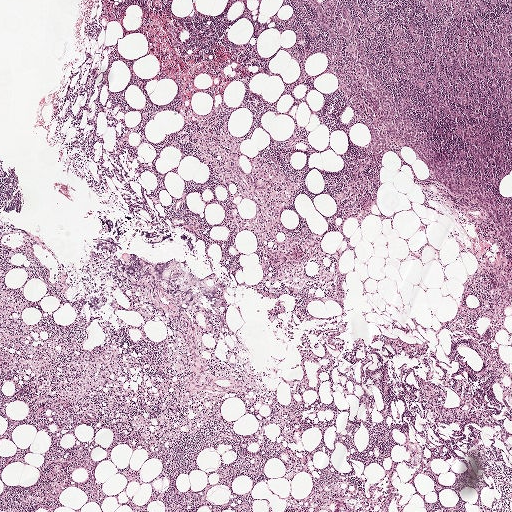
Lymph node section stained with H&E, from a whole-slide image of a breast-cancer sentinel node. Magnification about 2.5×, about 2.0 mm across the frame.
This field holds annotated metastatic tumour.
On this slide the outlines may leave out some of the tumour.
Metastatic tumour outline, simplified to 21 points and listed clockwise in crop pixels (x, y): (283, 0), (511, 0), (511, 170), (498, 188), (511, 197), (511, 296), (476, 298), (484, 262), (506, 259), (482, 236), (482, 213), (455, 204), (411, 148), (385, 148), (364, 210), (372, 134), (334, 74), (292, 89), (296, 39), (272, 20), (291, 18).
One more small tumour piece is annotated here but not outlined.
About 15% of the image area is annotated as tumour.